Question: 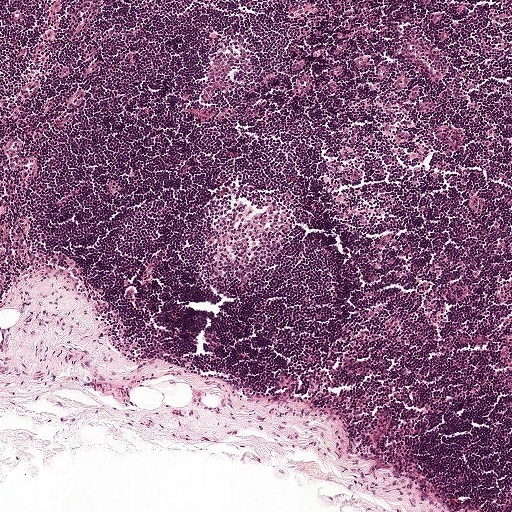
About what magnification does this crop show?

Choices:
 (A) about 40×
 (B) about 10×
 (C) about 20×
 (D) about 5×
 (E) about 2.5×

Answer: (D) about 5×
This is a crop of a whole-slide image: an H&E-stained breast-cancer sentinel lymph node section at roughly 5× magnification (the crop spans about 1 mm).